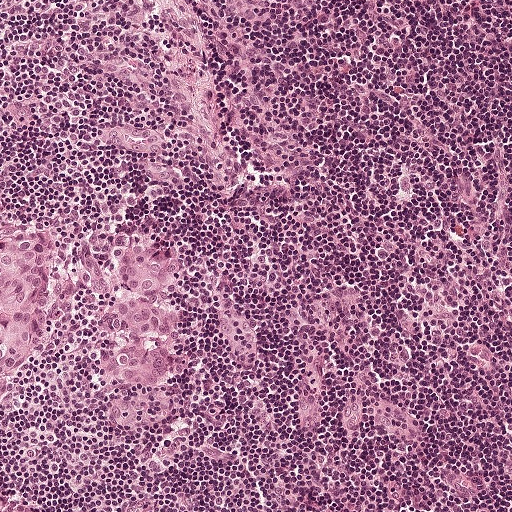
A 0.5-mm field of an H&E-stained sentinel lymph node from a breast-cancer patient (whole-slide image), shown at about 10×.
Metastatic tumour is annotated in this field.
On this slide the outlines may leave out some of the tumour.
Outlines of two tumour regions, largest first (closed clockwise paths, crop pixels): region 1: (166, 238), (178, 243), (184, 257), (184, 279), (176, 293), (185, 317), (184, 333), (174, 340), (178, 379), (166, 415), (138, 427), (108, 422), (98, 382), (98, 344), (91, 330), (94, 310), (114, 284), (112, 261), (122, 246), (132, 248); region 2: (35, 233), (54, 240), (61, 252), (58, 292), (13, 390), (2, 419), (2, 432), (4, 442), (32, 469), (61, 511), (0, 511), (0, 235).
The annotated tumour makes up about 10% of the crop.